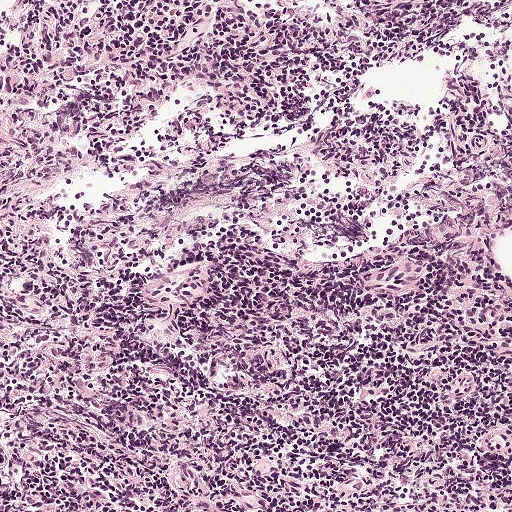
This is a crop of a whole-slide image: an H&E-stained breast-cancer sentinel lymph node section at roughly 10× magnification (the crop spans about 0.5 mm).
Question: Is any metastatic breast cancer visible in this crop?
Answer: No, this field holds no outlined metastasis.